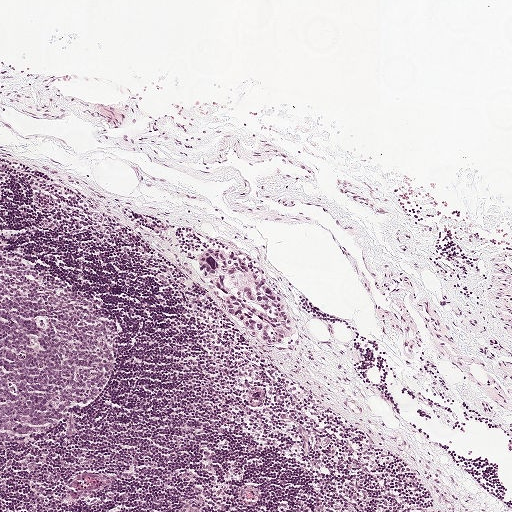
H&E-stained section of a sentinel lymph node (breast cancer), from a whole-slide image, viewed at about 5×: the field is about 1 mm across.
One metastatic tumour region; its boundary, reduced to 17 corners and listed clockwise: (207, 248), (214, 248), (246, 260), (264, 276), (273, 290), (283, 296), (293, 328), (290, 344), (283, 348), (274, 348), (261, 343), (246, 331), (232, 316), (222, 294), (211, 287), (198, 262), (198, 257).
Under 5% of this field is tumour.